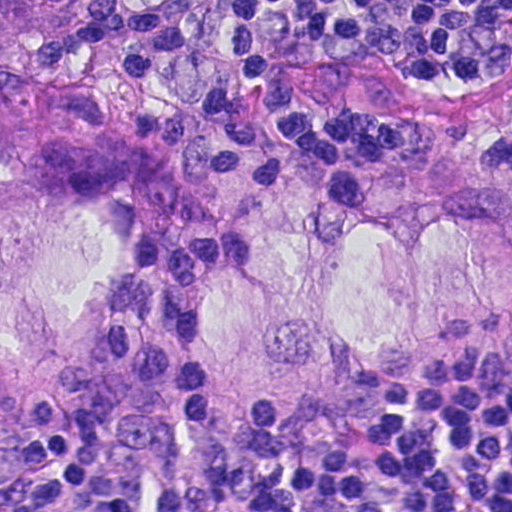
H&E-stained section of a sentinel lymph node (breast cancer), from a whole-slide image, viewed at about 40×: the field is about 0.12 mm across.
Outlines of two tumour regions, largest first (closed clockwise paths, crop pixels): region 1: (280, 150), (336, 153), (383, 184), (435, 166), (511, 179), (511, 323), (380, 361), (284, 424), (239, 398), (209, 351), (198, 297); region 2: (0, 75), (85, 90), (141, 119), (156, 172), (156, 232), (136, 287), (63, 358), (0, 370).
The annotated tumour makes up about 35% of the crop.